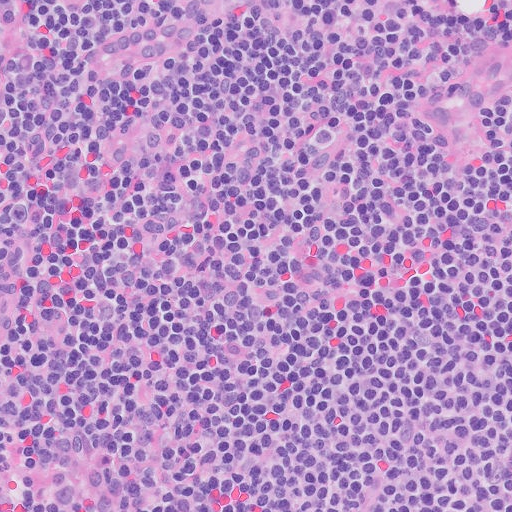
This is a crop of a whole-slide image: an H&E-stained breast-cancer sentinel lymph node section at roughly 20× magnification (the crop spans about 0.26 mm).